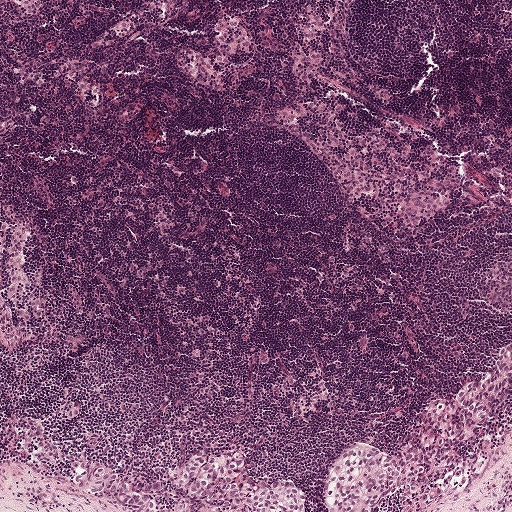
This is a crop of a whole-slide image: an H&E-stained breast-cancer sentinel lymph node section at roughly 5× magnification (the crop spans about 1 mm).
Three metastatic tumour regions, each outlined as a closed clockwise path in crop pixels (x, y), largest first: region 1: (511, 339), (511, 392), (489, 419), (464, 438), (449, 475), (451, 488), (427, 511), (401, 511), (404, 500), (398, 488), (375, 511), (326, 511), (330, 471), (342, 446), (363, 440), (388, 453), (406, 448), (408, 439), (418, 432), (429, 402), (458, 393), (468, 380), (494, 365), (501, 346); region 2: (223, 446), (248, 455), (254, 480), (286, 480), (297, 483), (306, 493), (305, 511), (174, 511), (175, 496), (170, 476), (174, 467), (202, 448); region 3: (104, 460), (134, 480), (160, 478), (161, 490), (152, 493), (156, 496), (161, 511), (128, 511), (117, 503), (82, 490), (72, 480), (77, 471).
The annotated tumour makes up about 10% of the crop.